Question: 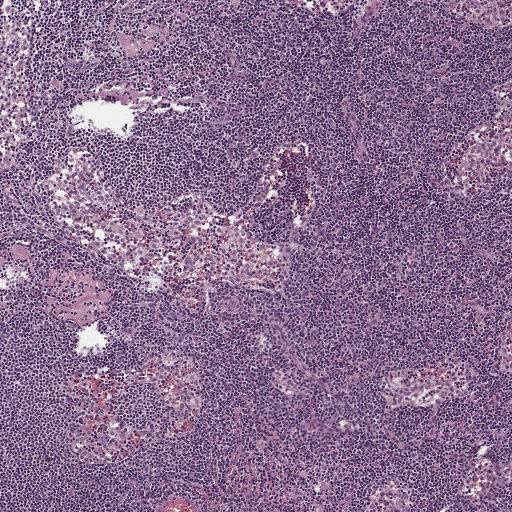
At roughly what magnification is this field shown?

Choices:
 (A) about 10×
 (B) about 40×
 (C) about 2.5×
 (D) about 5×
 (E) about 20×

Answer: (D) about 5×
A 1-mm field of an H&E-stained sentinel lymph node from a breast-cancer patient (whole-slide image), shown at about 5×.